A 0.25-mm field of an H&E-stained sentinel lymph node from a breast-cancer patient (whole-slide image), shown at about 20×.
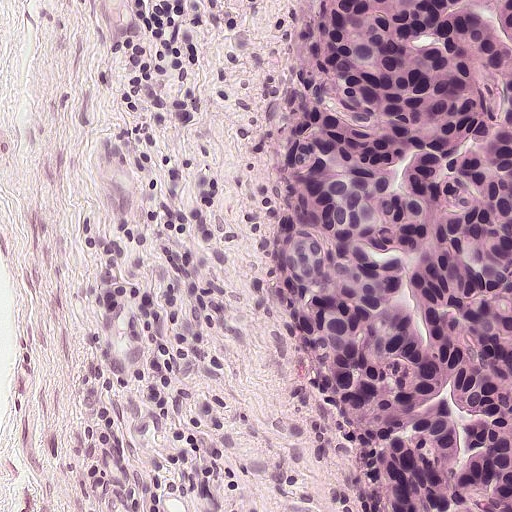
Question: Trace the edge of each tumour region in this crop, as (x, y) pixel points.
Answer: Metastatic tumour outline, simplified to 7 points and listed clockwise in crop pixels (x, y): (318, 0), (511, 0), (511, 511), (373, 511), (313, 395), (267, 231), (266, 182).
About 40% of the image area is annotated as tumour.